Question: 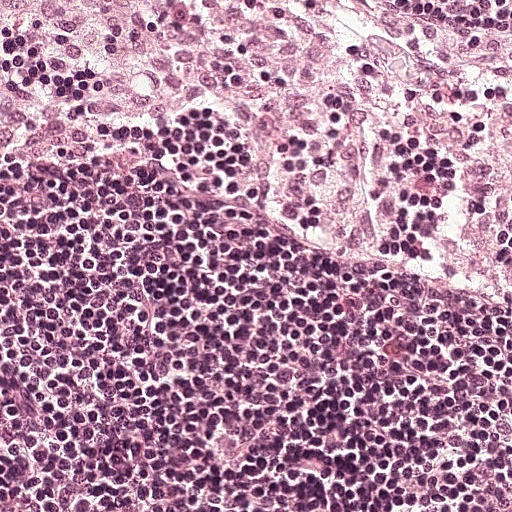
At roughly what magnification is this field shown?

Choices:
 (A) about 10×
 (B) about 2.5×
 (C) about 40×
 (D) about 5×
 (E) about 20×

Answer: (E) about 20×
This is a crop of a whole-slide image: an H&E-stained breast-cancer sentinel lymph node section at roughly 20× magnification (the crop spans about 0.25 mm).